Image:
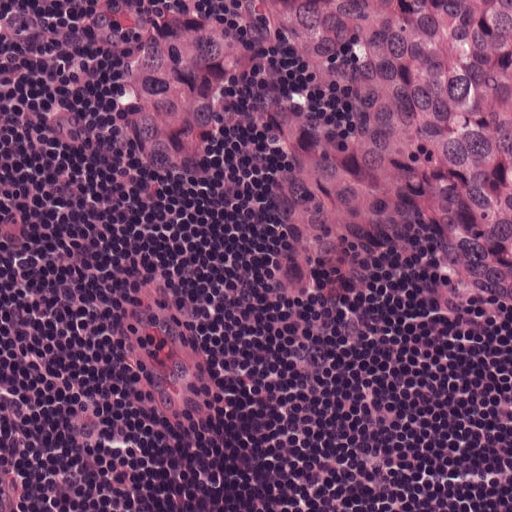
A 0.25-mm field of an H&E-stained sentinel lymph node from a breast-cancer patient (whole-slide image), shown at about 20×.
Question:
Where is the metastatic tumour in this field?
Answer:
The outlined metastatic tumour's edge, as a closed clockwise path of 11 points: (0, 0), (511, 0), (511, 357), (428, 364), (334, 338), (263, 276), (258, 184), (185, 264), (118, 200), (72, 20), (0, 41).
Tumour covers about 50% of the frame.